Image:
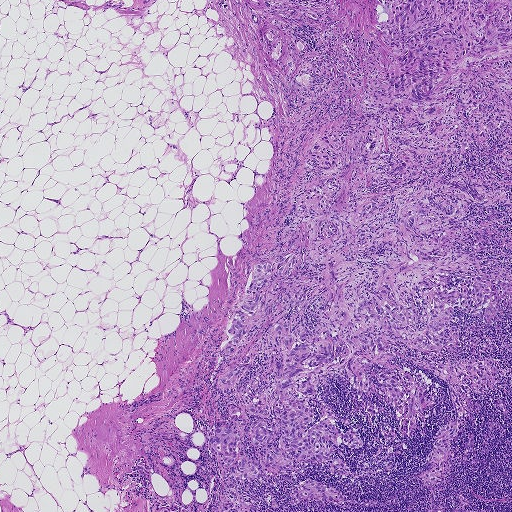
This is a crop of a whole-slide image: an H&E-stained breast-cancer sentinel lymph node section at roughly 2.5× magnification (the crop spans about 1.9 mm).
Question:
Where is the metastatic tumour in this field?
Answer:
Outlines of five tumour regions, largest first (closed clockwise paths, crop pixels): region 1: (378, 0), (511, 0), (511, 319), (455, 309), (450, 357), (510, 368), (489, 389), (508, 414), (471, 392), (479, 412), (434, 492), (418, 475), (455, 417), (446, 381), (418, 368), (441, 386), (425, 434), (396, 432), (375, 457), (394, 411), (377, 399), (374, 417), (329, 374), (322, 404), (363, 438), (334, 453), (350, 476), (258, 477), (251, 511), (217, 511), (208, 444), (238, 404), (211, 376), (233, 312), (256, 259), (311, 217), (304, 151), (378, 109), (351, 79), (399, 71); region 2: (307, 479), (317, 481), (346, 496), (346, 499), (327, 502), (312, 499), (294, 505), (291, 504), (290, 492); region 3: (140, 455), (142, 456), (146, 460), (151, 468), (150, 470), (151, 485), (152, 488), (157, 496), (169, 500), (171, 502), (177, 504), (184, 509), (193, 511), (148, 511), (149, 508), (153, 503), (152, 499), (148, 495), (146, 489), (142, 485), (137, 476), (138, 471), (135, 466), (136, 460); region 4: (324, 64), (330, 65), (334, 68), (334, 74), (330, 76), (323, 74), (318, 76), (313, 73), (313, 68), (319, 67), (321, 69); region 5: (470, 434), (472, 435), (473, 444), (472, 450), (469, 452), (468, 455), (466, 456), (464, 454), (465, 439), (466, 439), (468, 440).
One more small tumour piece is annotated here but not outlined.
About 35% of this field is tumour.